A 0.5-mm field of an H&E-stained sentinel lymph node from a breast-cancer patient (whole-slide image), shown at about 10×.
Image:
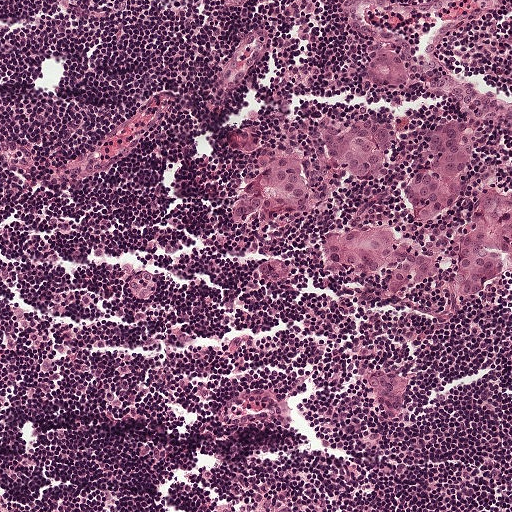
Question:
Is there metastatic carcinoma in this field?
Answer:
Yes.
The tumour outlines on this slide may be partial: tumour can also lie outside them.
Outlines of seven tumour regions, largest first (closed clockwise paths, crop pixels): region 1: (454, 115), (462, 115), (468, 120), (471, 170), (457, 205), (450, 214), (436, 223), (416, 223), (408, 219), (402, 208), (403, 190), (412, 163), (436, 124); region 2: (389, 228), (414, 246), (440, 258), (449, 267), (448, 276), (439, 283), (416, 285), (405, 294), (397, 294), (390, 290), (390, 285), (399, 266), (374, 277), (356, 276), (343, 271), (325, 258), (329, 234), (334, 230); region 3: (511, 190), (511, 241), (509, 248), (511, 248), (511, 274), (495, 280), (471, 300), (462, 300), (453, 296), (451, 289), (455, 275), (456, 255), (471, 213), (484, 192); region 4: (290, 140), (298, 141), (304, 146), (316, 178), (315, 214), (276, 214), (258, 219), (248, 226), (233, 226), (228, 222), (232, 198), (246, 189), (257, 174), (268, 166), (278, 146); region 5: (375, 113), (393, 124), (393, 149), (388, 176), (368, 181), (356, 181), (340, 175), (335, 170), (331, 158), (319, 144), (316, 136), (313, 126), (316, 115), (329, 122), (352, 120); region 6: (373, 372), (394, 373), (408, 378), (409, 390), (405, 396), (406, 409), (402, 418), (390, 420), (384, 418), (381, 414), (370, 388), (365, 382), (366, 376); region 7: (274, 256), (290, 267), (290, 279), (288, 283), (270, 281), (264, 274), (254, 269), (254, 265).
About 10% of the image area is annotated as tumour.